Question: 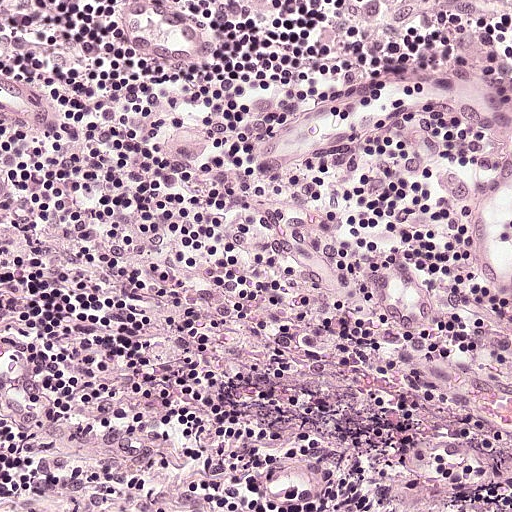
This is a crop of a whole-slide image: an H&E-stained breast-cancer sentinel lymph node section at roughly 20× magnification (the crop spans about 0.25 mm).
Roughly what share of this field is metastatic tumour?

Choices:
 (A) about 5% or less
 (B) about 50% or more
 (C) none: no tumour is outlined
 (D) about 25% to 45%
 (E) about 10% to 20%

Answer: (C) none: no tumour is outlined
No metastatic tumour is outlined in this field.